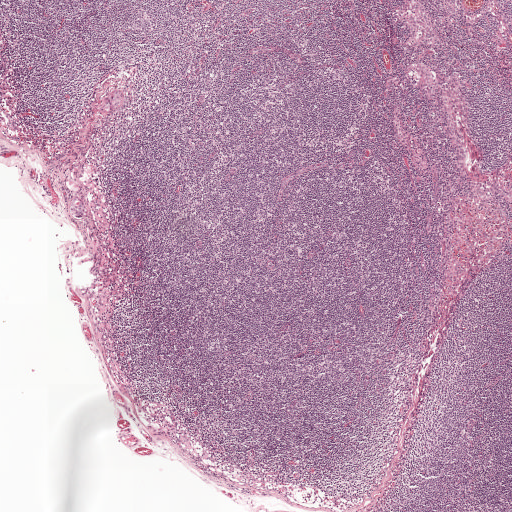
H&E-stained section of a sentinel lymph node (breast cancer), from a whole-slide image, viewed at about 2.5×: the field is about 2.0 mm across.
Boundaries of two metastatic tumour regions, simplified and listed clockwise, largest first: region 1: (75, 197), (87, 201), (89, 211), (84, 219), (75, 220), (68, 214), (69, 204); region 2: (119, 89), (122, 91), (123, 103), (119, 108), (109, 112), (104, 112), (99, 109), (106, 97).
Under 5% of the image area is annotated as tumour.